A 0.46-mm field of an H&E-stained sentinel lymph node from a breast-cancer patient (whole-slide image), shown at about 10×.
Image:
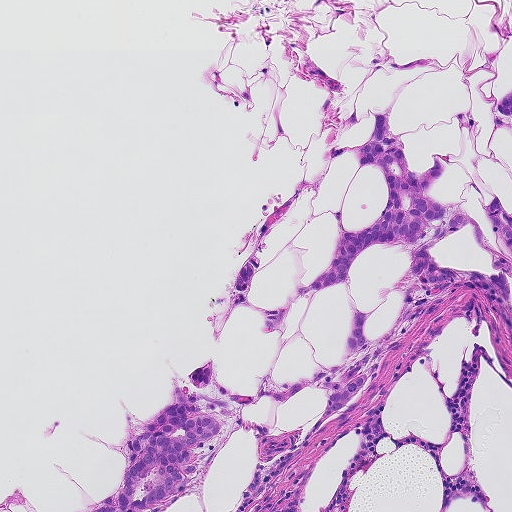
Question:
Is there metastatic carcinoma in this field?
Answer:
Yes.
Four metastatic tumour regions, each outlined as a closed clockwise path in crop pixels (x, y), largest first: region 1: (382, 112), (414, 171), (442, 160), (431, 198), (475, 218), (511, 259), (511, 354), (470, 288), (424, 314), (319, 424), (322, 390), (246, 407), (189, 384), (190, 374), (213, 358), (227, 392), (284, 389), (335, 365), (352, 311), (371, 311), (368, 340), (392, 328), (413, 253), (388, 243), (360, 251), (339, 285), (294, 302), (274, 334), (247, 304), (228, 309), (251, 258), (249, 294), (274, 310), (326, 270), (337, 234), (380, 218), (384, 173), (341, 147), (360, 144); region 2: (175, 381), (194, 403), (217, 419), (221, 428), (219, 435), (194, 450), (199, 462), (185, 487), (151, 511), (83, 511), (115, 493), (127, 465), (121, 447), (126, 438), (152, 423), (172, 404), (176, 395); region 3: (494, 196), (502, 200), (506, 209), (511, 212), (511, 258), (496, 228), (479, 206), (488, 203); region 4: (511, 94), (511, 118), (499, 114), (493, 106), (497, 97).
About 10% of this field is tumour.